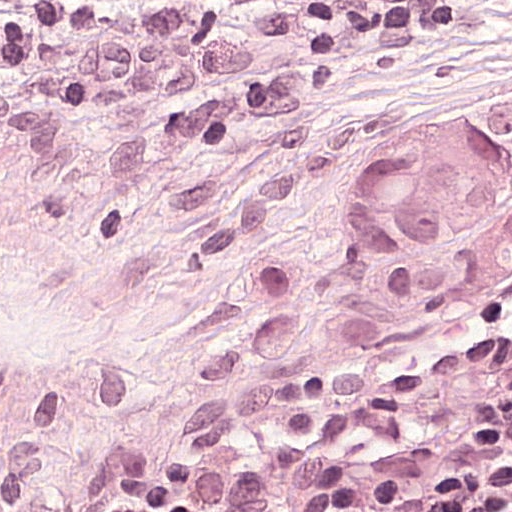
H&E-stained section of a sentinel lymph node (breast cancer), from a whole-slide image, viewed at about 40×: the field is about 0.12 mm across.
One metastatic tumour region; its boundary, reduced to 12 corners and listed clockwise: (511, 108), (511, 313), (436, 352), (361, 374), (329, 399), (291, 454), (159, 505), (139, 497), (154, 445), (229, 313), (329, 249), (361, 186).
About 25% of this field is tumour.